This is a crop of a whole-slide image: an H&E-stained breast-cancer sentinel lymph node section at roughly 20× magnification (the crop spans about 0.23 mm).
Image:
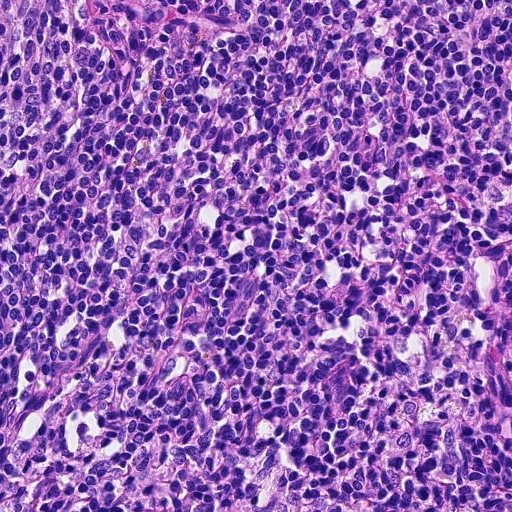
Question:
Is there metastatic carcinoma in this field?
Answer:
No. No metastatic tumour is outlined in this field.